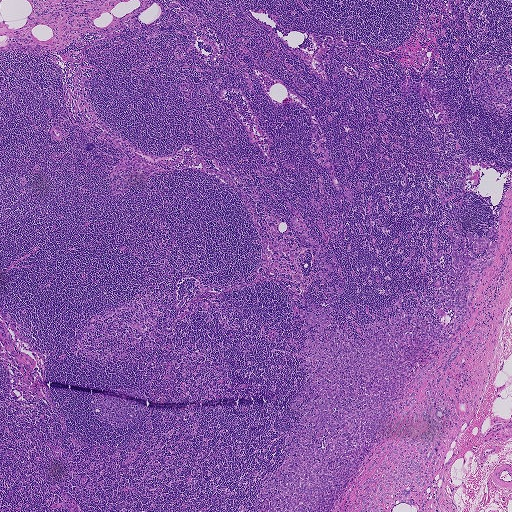
Lymph node section stained with H&E, from a whole-slide image of a breast-cancer sentinel node. Magnification about 2.5×, about 1.9 mm across the frame.
Two metastatic tumour regions, each outlined as a closed clockwise path in crop pixels (x, y), largest first: region 1: (459, 224), (473, 251), (467, 233), (494, 225), (472, 319), (439, 362), (474, 329), (486, 349), (466, 361), (465, 404), (445, 389), (460, 418), (415, 487), (419, 508), (254, 509), (303, 414), (290, 400), (308, 397), (304, 314), (330, 307), (359, 340), (352, 323), (388, 326), (401, 294), (403, 310), (423, 317), (430, 303), (444, 326), (447, 230); region 2: (297, 215), (312, 231), (320, 248), (326, 248), (324, 255), (332, 253), (335, 256), (335, 263), (330, 256), (327, 259), (336, 271), (327, 275), (332, 286), (338, 281), (342, 282), (338, 286), (344, 287), (341, 295), (335, 288), (329, 293), (322, 284), (317, 293), (313, 292), (322, 280), (314, 283), (313, 276), (324, 267), (317, 265), (314, 259), (316, 247), (304, 241), (301, 231), (292, 220).
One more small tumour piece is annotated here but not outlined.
The annotated tumour makes up about 15% of the crop.